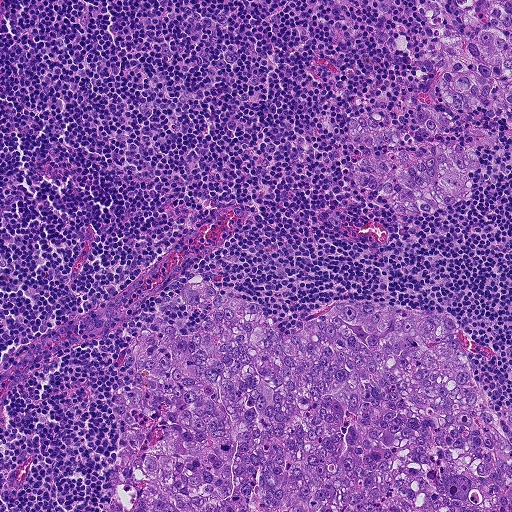
This is a crop of a whole-slide image: an H&E-stained breast-cancer sentinel lymph node section at roughly 10× magnification (the crop spans about 0.46 mm).
Question: Is there metastatic carcinoma in this field?
Answer: Yes.
Two metastatic tumour regions, each outlined as a closed clockwise path in crop pixels (x, y), largest first: region 1: (198, 278), (256, 303), (281, 332), (350, 302), (452, 314), (478, 388), (494, 408), (511, 408), (511, 433), (499, 422), (511, 444), (511, 511), (107, 511), (107, 474), (125, 428), (108, 410), (116, 371), (132, 336); region 2: (438, 0), (466, 37), (456, 0), (511, 0), (511, 129), (495, 118), (491, 151), (476, 150), (470, 198), (398, 217), (382, 197), (342, 179), (364, 146), (346, 124), (379, 108), (418, 128), (401, 90), (432, 80), (414, 63), (440, 39), (420, 27), (426, 2).
Tumour covers about 40% of the frame.